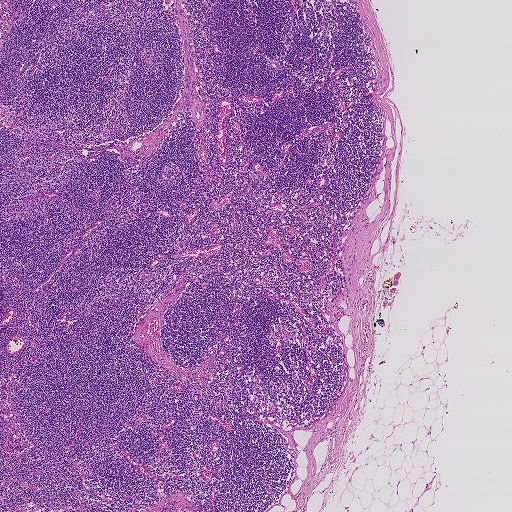
A 1.9-mm field of an H&E-stained sentinel lymph node from a breast-cancer patient (whole-slide image), shown at about 2.5×.